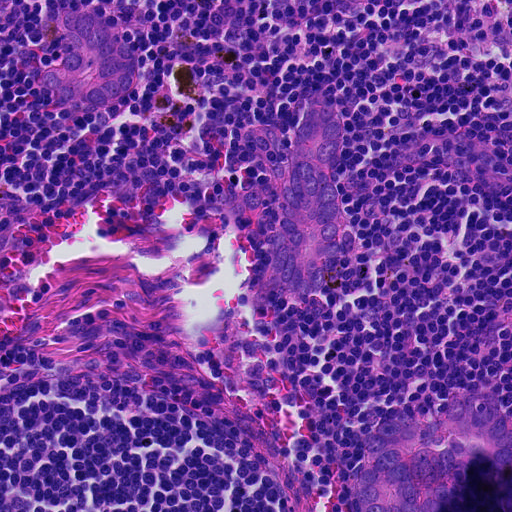
H&E-stained section of a sentinel lymph node (breast cancer), from a whole-slide image, viewed at about 20×: the field is about 0.23 mm across.
Three metastatic tumour regions, each outlined as a closed clockwise path in crop pixels (x, y), largest first: region 1: (478, 390), (511, 420), (511, 463), (508, 469), (484, 468), (467, 477), (449, 511), (357, 511), (354, 478), (364, 440), (378, 426), (396, 418), (424, 416); region 2: (327, 96), (343, 117), (335, 176), (337, 195), (351, 234), (348, 254), (330, 292), (292, 303), (276, 292), (269, 274), (262, 212), (238, 208), (243, 187), (252, 180), (268, 193), (272, 224), (298, 162), (297, 121), (308, 102); region 3: (78, 8), (97, 14), (130, 43), (137, 83), (106, 106), (85, 107), (42, 92), (44, 73), (60, 62), (72, 46), (57, 32), (59, 14).
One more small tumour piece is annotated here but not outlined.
About 10% of this field is tumour.